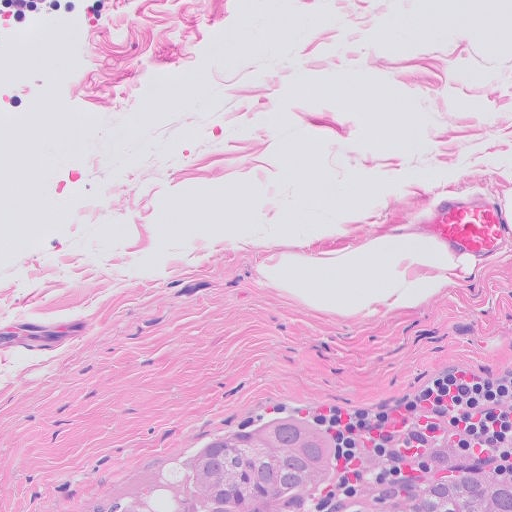
Lymph node section stained with H&E, from a whole-slide image of a breast-cancer sentinel node. Magnification about 20×, about 0.26 mm across the frame.
The outlined metastatic tumour's edge, as a closed clockwise path of 14 points: (305, 406), (340, 442), (337, 471), (354, 494), (382, 490), (406, 474), (422, 449), (452, 444), (474, 464), (511, 466), (511, 511), (79, 511), (122, 474), (243, 412).
About 10% of this field is tumour.